This is a crop of a whole-slide image: an H&E-stained breast-cancer sentinel lymph node section at roughly 20× magnification (the crop spans about 0.25 mm).
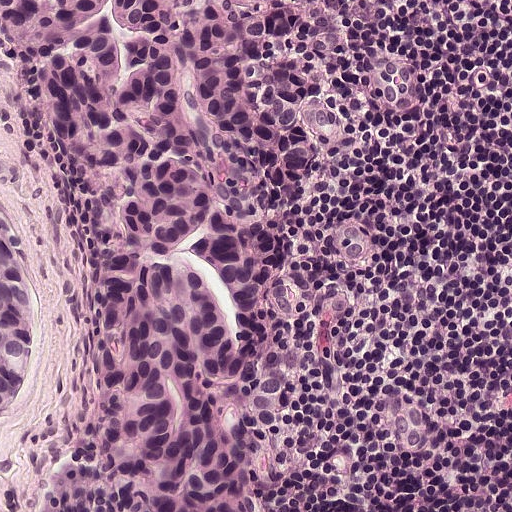
Outlines of three tumour regions, largest first (closed clockwise paths, crop pixels): region 1: (0, 0), (430, 0), (408, 41), (424, 72), (418, 105), (398, 136), (338, 156), (320, 194), (318, 240), (354, 292), (310, 436), (267, 476), (270, 511), (137, 511), (117, 484), (92, 418), (110, 337), (100, 236), (0, 63); region 2: (0, 204), (27, 237), (43, 306), (43, 346), (40, 368), (24, 390), (20, 406), (0, 417); region 3: (487, 0), (511, 0), (511, 10), (510, 10), (510, 12), (504, 12), (498, 12), (498, 9), (489, 4).
About 55% of this field is tumour.